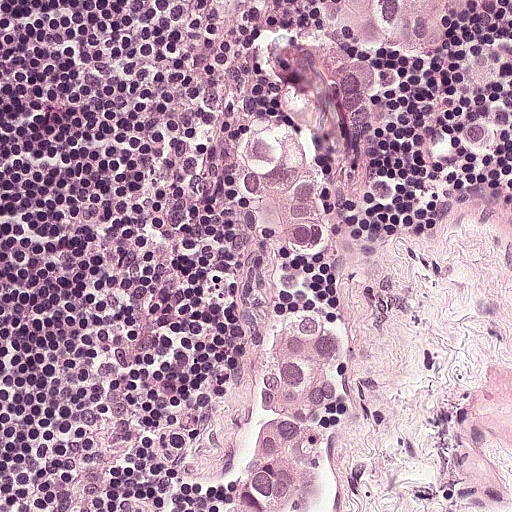
H&E-stained section of a sentinel lymph node (breast cancer), from a whole-slide image, viewed at about 20×: the field is about 0.25 mm across.
Tumour region outline (a closed clockwise path, crop pixels): (326, 0), (475, 0), (451, 52), (382, 82), (390, 146), (374, 177), (343, 200), (310, 255), (278, 272), (282, 304), (336, 333), (332, 430), (302, 511), (240, 511), (234, 474), (256, 392), (256, 319), (237, 248), (236, 164), (252, 122), (284, 104), (270, 55), (315, 33).
About 20% of this field is tumour.